Image:
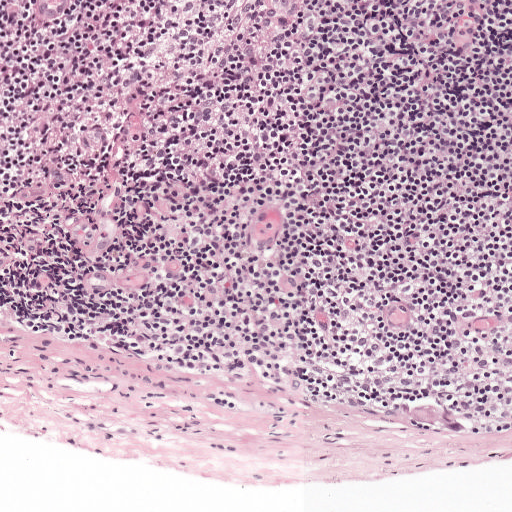
A 0.5-mm field of an H&E-stained sentinel lymph node from a breast-cancer patient (whole-slide image), shown at about 10×.
Question:
Which parts of this field are metastatic tumour?
Answer:
The outlined metastatic tumour's edge, as a closed clockwise path of 12 points: (401, 401), (408, 403), (410, 410), (419, 406), (432, 405), (444, 407), (456, 414), (464, 424), (463, 432), (447, 430), (412, 419), (399, 412).
Tumour covers under 5% of the frame.